Question: 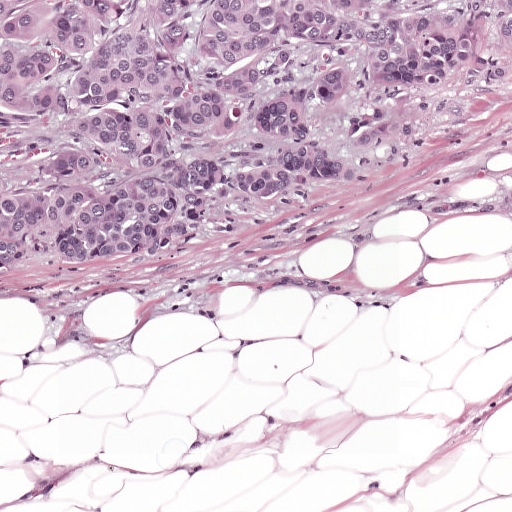
H&E-stained section of a sentinel lymph node (breast cancer), from a whole-slide image, viewed at about 10×: the field is about 0.5 mm across.
About how much of this crop is taken up by metastatic carcinoma?

Choices:
 (A) about 25% to 45%
 (B) about 5% or less
 (C) none: no tumour is outlined
 (D) about 10% to 20%
 (E) about 50% or more

Answer: (A) about 25% to 45%
Outlines of two tumour regions, largest first (closed clockwise paths, crop pixels): region 1: (0, 0), (511, 0), (511, 124), (314, 222), (214, 257), (0, 293); region 2: (511, 173), (511, 221), (463, 213), (433, 213), (423, 207), (434, 200), (484, 193).
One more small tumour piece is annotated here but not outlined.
About 45% of the field is tumour.
Question: 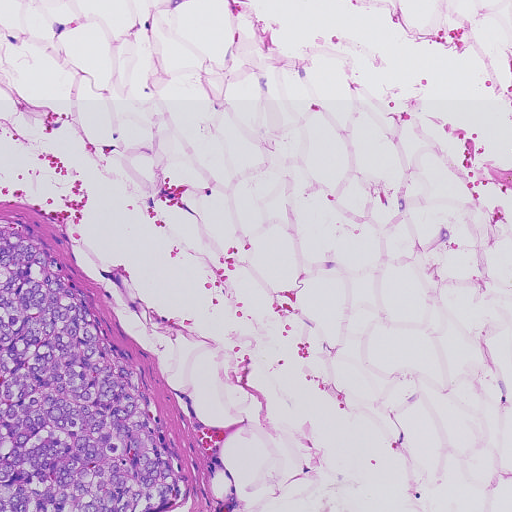
Lymph node section stained with H&E, from a whole-slide image of a breast-cancer sentinel node. Magnification about 10×, about 0.46 mm across the frame.
About how much of this crop is taken up by metastatic carcinoma?

Choices:
 (A) about 25% to 45%
 (B) about 50% or more
 (C) about 5% or less
 (D) about 10% to 20%
 (E) none: no tumour is outlined

Answer: (D) about 10% to 20%
About 15% of the field is tumour.
The outlined metastatic tumour's edge, as a closed clockwise path of 8 points: (0, 220), (56, 256), (90, 316), (145, 374), (186, 478), (187, 493), (165, 510), (0, 511).
Question: 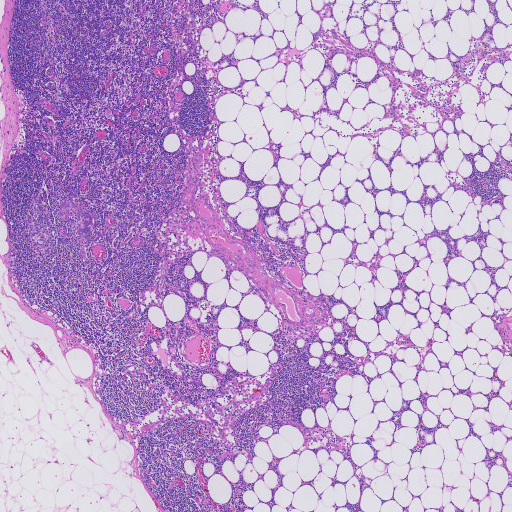
This is a crop of a whole-slide image: an H&E-stained breast-cancer sentinel lymph node section at roughly 2.5× magnification (the crop spans about 1.9 mm).
About how much of this crop is taken up by metastatic carcinoma?

Choices:
 (A) none: no tumour is outlined
 (B) about 50% or more
 (C) about 10% to 20%
 (D) about 25% to 45%
 (E) about 5% or less

Answer: (E) about 5% or less
One metastatic tumour region; its boundary, reduced to 15 corners and listed clockwise: (68, 199), (85, 209), (93, 217), (93, 228), (90, 239), (82, 241), (76, 232), (80, 222), (76, 219), (76, 209), (70, 209), (70, 218), (65, 220), (58, 214), (62, 203).
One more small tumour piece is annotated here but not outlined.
Under 5% of the field is tumour.
Question: 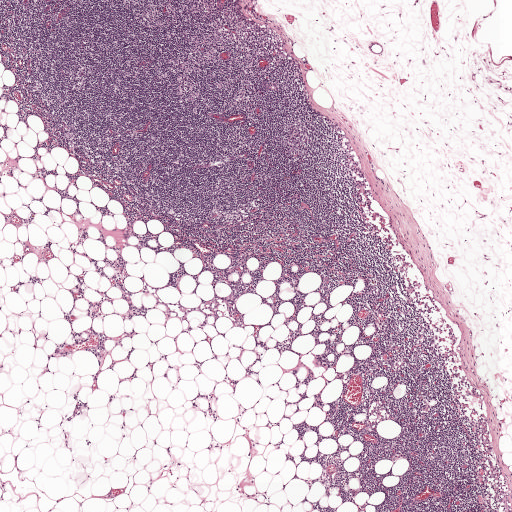
Lymph node section stained with H&E, from a whole-slide image of a breast-cancer sentinel node. Magnification about 2.5×, about 2.0 mm across the frame.
About how much of this crop is taken up by metastatic carcinoma?

Choices:
 (A) none: no tumour is outlined
 (B) about 10% to 20%
 (C) about 50% or more
 (D) about 25% to 45%
 (E) about 5% or less

Answer: (E) about 5% or less
Under 5% of the field is tumour.
Tumour region outline (a closed clockwise path, crop pixels): (263, 81), (270, 81), (275, 82), (280, 86), (280, 90), (280, 93), (278, 93), (273, 92), (271, 92), (268, 91), (262, 84), (261, 82).